Question: 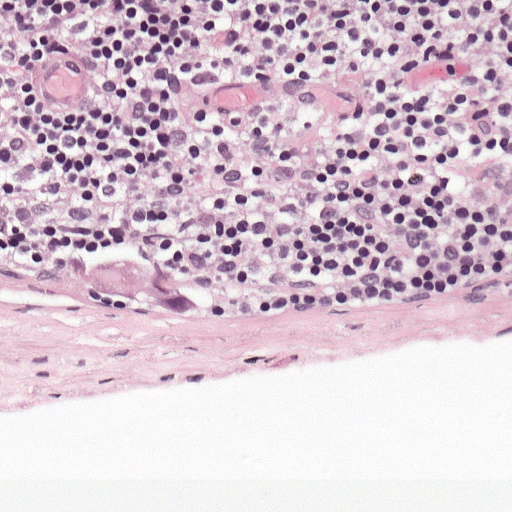
A 0.25-mm field of an H&E-stained sentinel lymph node from a breast-cancer patient (whole-slide image), shown at about 20×.
Roughly what share of this field is metastatic tumour?

Choices:
 (A) none: no tumour is outlined
 (B) about 5% or less
 (C) about 25% to 45%
 (D) about 50% or more
 (E) about 10% to 20%

Answer: (B) about 5% or less
Under 5% of the field is tumour.
One metastatic tumour region; its boundary, reduced to 12 corners and listed clockwise: (68, 252), (84, 256), (88, 270), (106, 261), (130, 260), (156, 264), (178, 278), (196, 299), (194, 314), (160, 311), (92, 288), (65, 274).